H&E-stained section of a sentinel lymph node (breast cancer), from a whole-slide image, viewed at about 10×: the field is about 0.5 mm across.
Image:
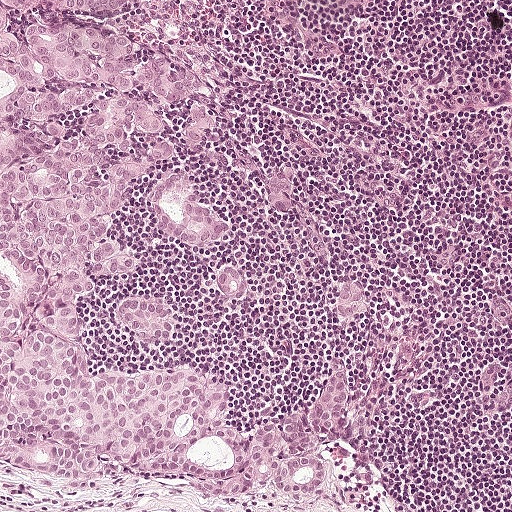
Question:
Is any metastatic breast cancer visible in this crop?
Answer:
Yes.
Outlines of two tumour regions, largest first (closed clockwise paths, crop pixels): region 1: (0, 0), (138, 0), (123, 24), (205, 81), (221, 128), (190, 176), (234, 246), (196, 254), (156, 231), (155, 169), (142, 176), (117, 222), (138, 266), (81, 310), (88, 362), (200, 365), (253, 427), (324, 390), (334, 352), (361, 415), (331, 443), (331, 492), (285, 507), (3, 471); region 2: (143, 292), (164, 297), (162, 300), (166, 300), (173, 310), (177, 329), (177, 340), (170, 349), (153, 350), (143, 347), (123, 335), (114, 324), (114, 316), (120, 302), (127, 297), (136, 296).
Tumour covers about 40% of the frame.